Image:
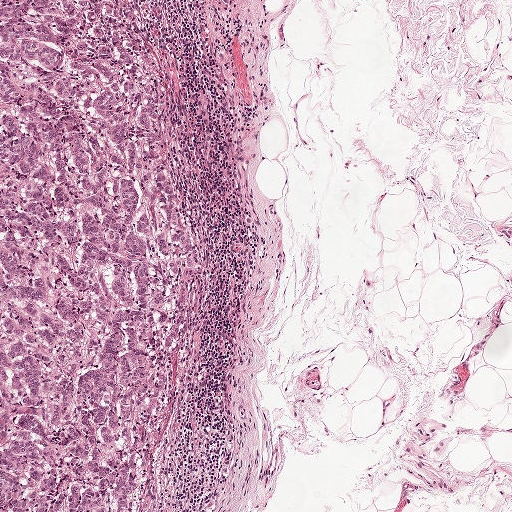
This is a crop of a whole-slide image: an H&E-stained breast-cancer sentinel lymph node section at roughly 5× magnification (the crop spans about 1 mm).
Question:
Which parts of this field are metastatic tumour? Answer with the outline of each region, in pixels.
Answer:
One metastatic tumour region; its boundary, reduced to 7 corners and listed clockwise: (0, 0), (164, 0), (198, 172), (198, 266), (223, 423), (216, 505), (0, 511).
About 40% of the image area is annotated as tumour.